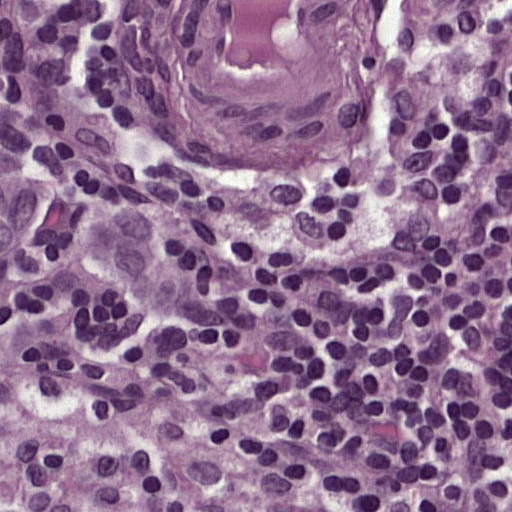
A 0.12-mm field of an H&E-stained sentinel lymph node from a breast-cancer patient (whole-slide image), shown at about 40×.
Question: Describe where the metastatic carcinoma lies in this crop.
Answer: Metastatic tumour outline, simplified to 5 points and listed clockwise in crop pixels (x, y): (0, 111), (37, 136), (55, 182), (34, 233), (0, 251).
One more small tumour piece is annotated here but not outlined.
About 5% of this field is tumour.